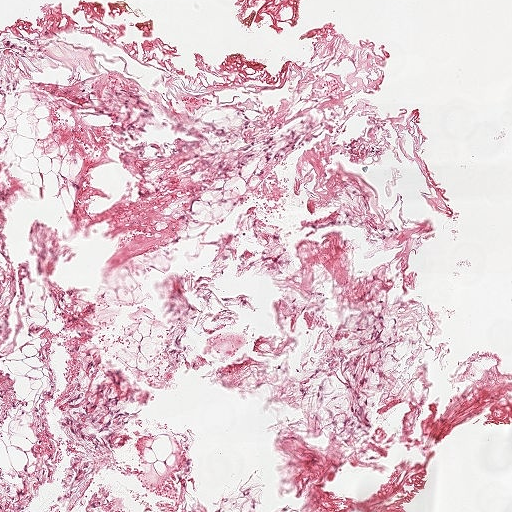
Lymph node section stained with H&E, from a whole-slide image of a breast-cancer sentinel node. Magnification about 5×, about 1 mm across the frame.
Question: Is any metastatic breast cancer visible in this crop?
Answer: No, this field holds no outlined metastasis.